H&E-stained section of a sentinel lymph node (breast cancer), from a whole-slide image, viewed at about 20×: the field is about 0.23 mm across.
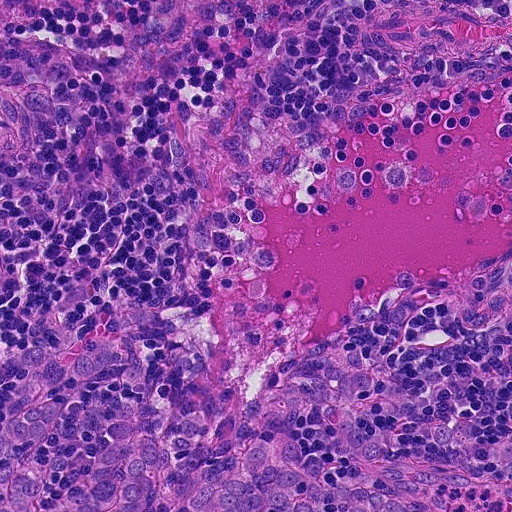
Metastatic tumour outline, simplified to 38 points and listed clockwise in crop pixels (x, y): (96, 332), (114, 339), (115, 359), (15, 462), (48, 485), (50, 502), (82, 474), (100, 416), (122, 397), (143, 408), (178, 473), (203, 478), (237, 444), (282, 432), (304, 443), (315, 464), (360, 480), (332, 420), (356, 372), (372, 366), (380, 383), (352, 404), (356, 422), (398, 453), (465, 474), (426, 432), (438, 418), (472, 455), (511, 436), (511, 468), (468, 490), (443, 490), (467, 511), (0, 511), (0, 415), (26, 383), (19, 344), (60, 352).
About 15% of this field is tumour.